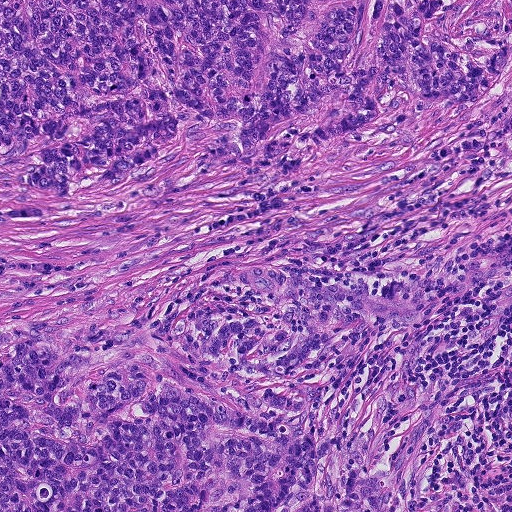
Lymph node section stained with H&E, from a whole-slide image of a breast-cancer sentinel node. Magnification about 10×, about 0.46 mm across the frame.
Question: Is there metastatic carcinoma in this field?
Answer: Yes.
One metastatic tumour region; its boundary, reduced to 24 corners and listed clockwise: (0, 0), (511, 0), (511, 101), (438, 112), (392, 99), (373, 124), (316, 153), (286, 207), (196, 244), (342, 267), (384, 299), (410, 303), (475, 258), (511, 251), (511, 312), (496, 334), (462, 346), (493, 292), (480, 288), (419, 340), (414, 379), (442, 424), (422, 510), (0, 511).
Tumour covers about 80% of the frame.